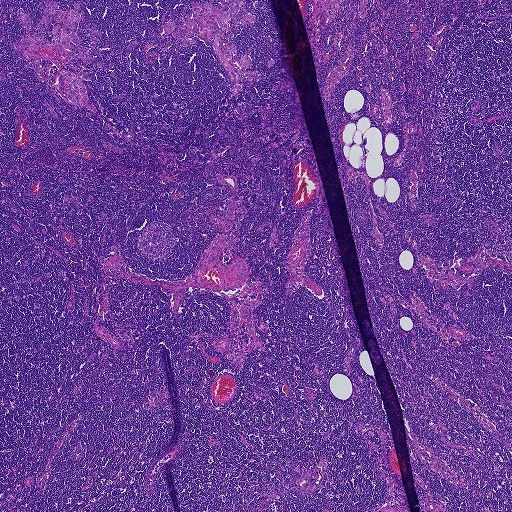
This is a crop of a whole-slide image: an H&E-stained breast-cancer sentinel lymph node section at roughly 2.5× magnification (the crop spans about 1.9 mm).